Question: 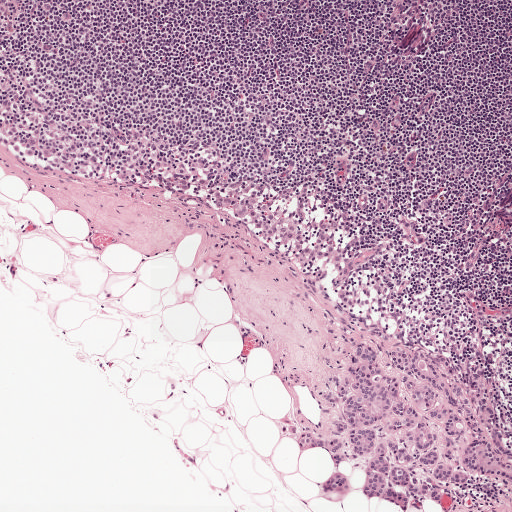
A 1-mm field of an H&E-stained sentinel lymph node from a breast-cancer patient (whole-slide image), shown at about 5×.
Estimate the proportion of this field that is metastatic tumour.

Choices:
 (A) about 25% to 45%
 (B) about 50% or more
 (C) none: no tumour is outlined
 (D) about 10% to 20%
 (E) about 5% or less

Answer: (E) about 5% or less
About 5% of the field is tumour.
Two metastatic tumour regions, each outlined as a closed clockwise path in crop pixels (x, y), largest first: region 1: (359, 342), (437, 433), (430, 450), (440, 460), (462, 469), (463, 446), (480, 439), (511, 467), (511, 482), (480, 474), (437, 483), (439, 500), (424, 494), (417, 509), (411, 496), (405, 511), (369, 500), (366, 469), (379, 445), (429, 451), (404, 430), (388, 433), (401, 416), (391, 409), (367, 428), (375, 442), (362, 456), (349, 444), (356, 429), (342, 433), (350, 489), (328, 494), (335, 453), (301, 453), (288, 426), (330, 437), (344, 406), (321, 394), (335, 376), (354, 391); region 2: (399, 346), (416, 347), (441, 356), (454, 367), (459, 384), (474, 407), (491, 407), (494, 415), (481, 425), (482, 434), (475, 438), (467, 436), (467, 428), (458, 441), (454, 458), (448, 460), (444, 455), (447, 438), (442, 430), (443, 422), (431, 420), (414, 405), (390, 358), (391, 349).